Image:
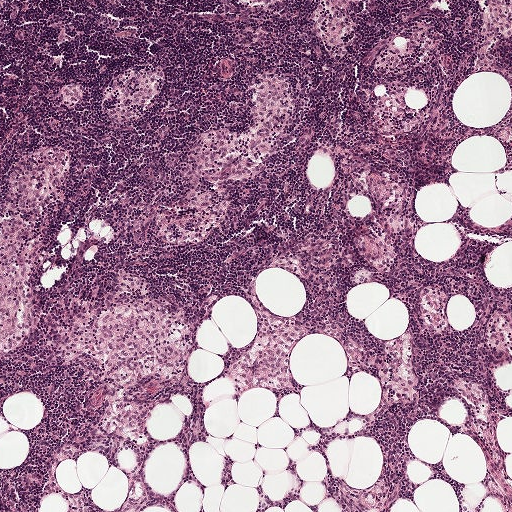
This is a crop of a whole-slide image: an H&E-stained breast-cancer sentinel lymph node section at roughly 5× magnification (the crop spans about 1 mm).
Question:
Is there metastatic carcinoma in this field?
Answer:
No. No metastatic tumour is outlined in this field.